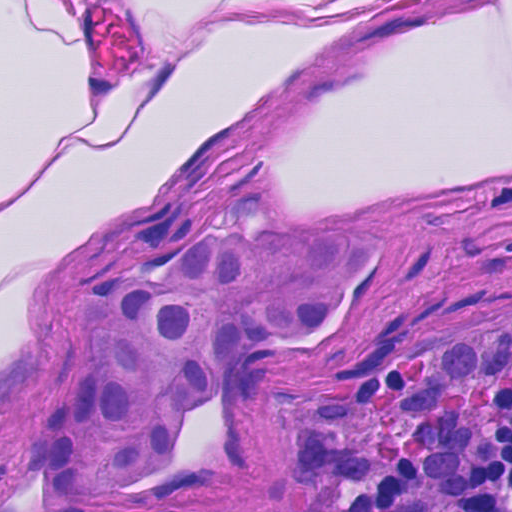
Lymph node section stained with H&E, from a whole-slide image of a breast-cancer sentinel node. Magnification about 40×, about 0.12 mm across the frame.
One metastatic tumour region; its boundary, reduced to 17 corners and listed clockwise: (288, 217), (392, 233), (381, 272), (353, 286), (338, 328), (309, 348), (274, 348), (241, 372), (168, 471), (73, 505), (34, 497), (21, 476), (18, 436), (66, 334), (69, 281), (177, 255), (201, 233).
About 20% of this field is tumour.